This is a crop of a whole-slide image: an H&E-stained breast-cancer sentinel lymph node section at roughly 10× magnification (the crop spans about 0.5 mm).
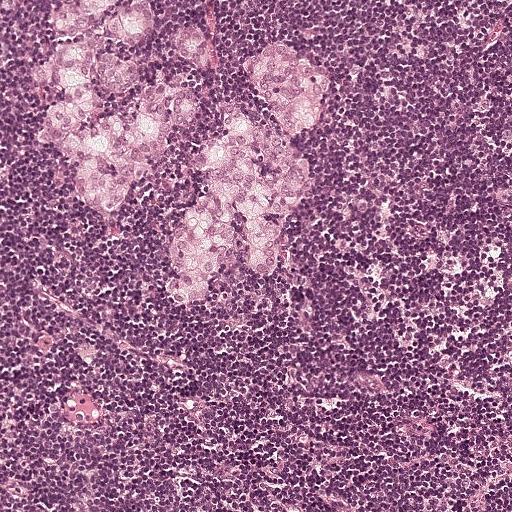
Question: Which parts of this field are metastatic tumour? Answer with the outline of each region, in pixels.
Answer: Outlines of three tumour regions, largest first (closed clockwise paths, crop pixels): region 1: (64, 0), (156, 5), (163, 29), (147, 61), (154, 84), (170, 69), (194, 19), (205, 22), (211, 36), (208, 64), (194, 80), (197, 124), (144, 160), (104, 220), (78, 206), (53, 165), (31, 158), (31, 121), (40, 96), (30, 74); region 2: (226, 102), (239, 104), (255, 121), (282, 134), (312, 170), (313, 197), (307, 212), (279, 242), (280, 274), (276, 280), (246, 276), (239, 212), (234, 210), (214, 276), (200, 297), (180, 308), (168, 307), (163, 286), (168, 256), (179, 226), (204, 192), (202, 153), (224, 136); region 3: (281, 39), (306, 54), (311, 63), (326, 73), (334, 84), (334, 92), (315, 100), (313, 123), (297, 131), (286, 131), (272, 126), (263, 115), (260, 97), (238, 82), (239, 64), (245, 54).
The annotated tumour makes up about 20% of the crop.